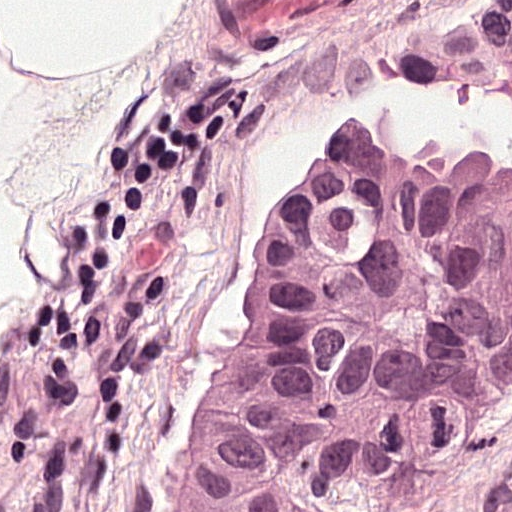
This is a crop of a whole-slide image: an H&E-stained breast-cancer sentinel lymph node section at roughly 40× magnification (the crop spans about 0.12 mm).
One metastatic tumour region; its boundary, reduced to 9 corners and listed clockwise: (511, 0), (511, 442), (432, 511), (175, 511), (183, 438), (227, 297), (309, 97), (335, 64), (435, 8).
Tumour covers about 50% of the frame.